Question: 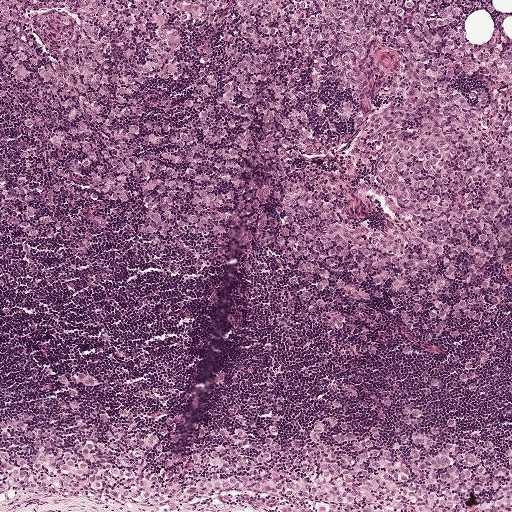
Which magnification is this H&E lymph node field most likely shown at?

Choices:
 (A) about 10×
 (B) about 40×
 (C) about 2.5×
 (D) about 5×
 (E) about 20×

Answer: (D) about 5×
This is a crop of a whole-slide image: an H&E-stained breast-cancer sentinel lymph node section at roughly 5× magnification (the crop spans about 1 mm).
Metastatic tumour is annotated in this field.
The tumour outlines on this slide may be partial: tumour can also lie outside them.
The outlined metastatic tumour's edge, as a closed clockwise path of 12 points: (0, 0), (493, 0), (511, 13), (501, 29), (511, 38), (511, 335), (473, 300), (327, 325), (246, 256), (107, 202), (32, 125), (2, 73).
About 45% of the image area is annotated as tumour.
Question: 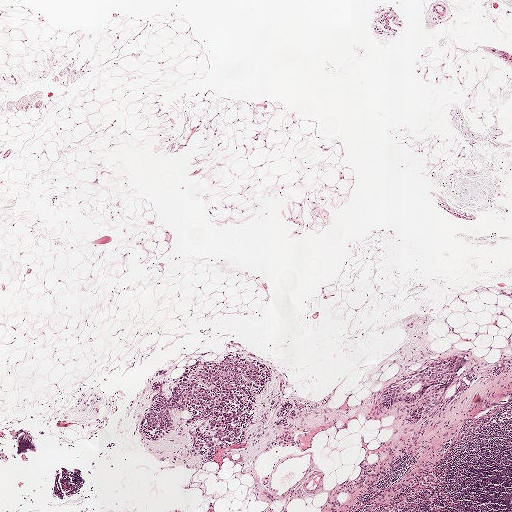
Which magnification is this H&E lymph node field most likely shown at?

Choices:
 (A) about 20×
 (B) about 40×
 (C) about 10×
 (D) about 5×
 (E) about 2.5×

Answer: (E) about 2.5×
This is a crop of a whole-slide image: an H&E-stained breast-cancer sentinel lymph node section at roughly 2.5× magnification (the crop spans about 2.0 mm).
Two metastatic tumour regions, each outlined as a closed clockwise path in crop pixels (x, y), largest first: region 1: (235, 353), (265, 363), (270, 381), (255, 398), (244, 435), (197, 449), (190, 435), (203, 422), (184, 425), (191, 415), (172, 408), (176, 423), (171, 431), (156, 440), (141, 431), (154, 391), (150, 385), (160, 378), (152, 370), (166, 367), (162, 387), (170, 396), (182, 370), (198, 361); region 2: (460, 356), (468, 358), (469, 361), (454, 374), (444, 398), (422, 420), (407, 423), (404, 418), (438, 389), (438, 384), (428, 386), (417, 401), (409, 406), (396, 406), (388, 411), (379, 407), (380, 396), (390, 385), (404, 380), (443, 360).
About 5% of the image area is annotated as tumour.
Question: 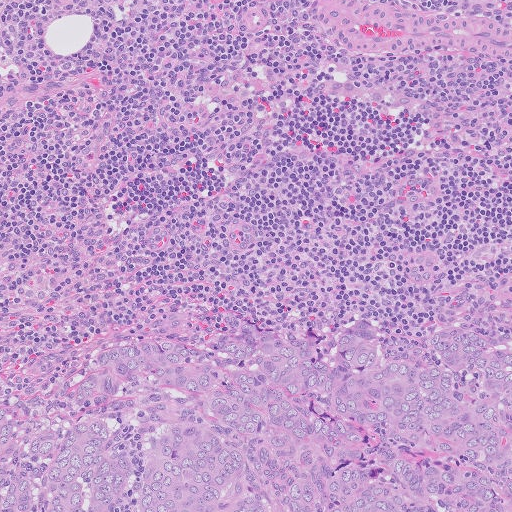
Which magnification is this H&E lymph node field most likely shown at?

Choices:
 (A) about 5×
 (B) about 10×
 (C) about 40×
 (D) about 2.5×
 (E) about 20×

Answer: (B) about 10×
A 0.51-mm field of an H&E-stained sentinel lymph node from a breast-cancer patient (whole-slide image), shown at about 10×.
The outlined metastatic tumour's edge, as a closed clockwise path of 12 points: (508, 289), (511, 511), (0, 511), (0, 382), (140, 332), (225, 328), (243, 316), (300, 340), (363, 332), (417, 364), (438, 358), (436, 334).
About 35% of this field is tumour.
Question: 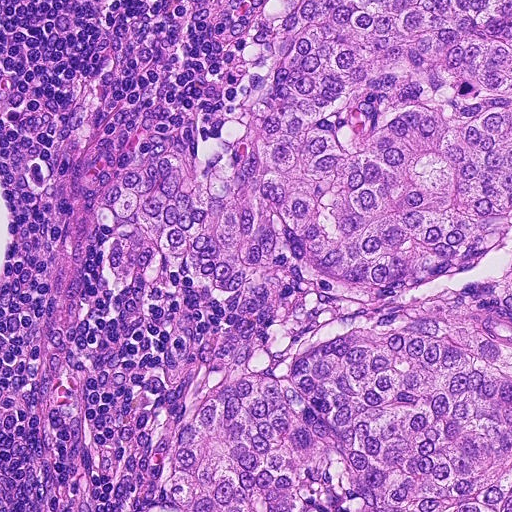
Which magnification is this H&E lymph node field most likely shown at?

Choices:
 (A) about 10×
 (B) about 5×
 (C) about 2.5×
 (D) about 40×
 (E) about 20×

Answer: (E) about 20×
Lymph node section stained with H&E, from a whole-slide image of a breast-cancer sentinel node. Magnification about 20×, about 0.23 mm across the frame.
One metastatic tumour region; its boundary, reduced to 19 corners and listed clockwise: (253, 0), (511, 0), (511, 511), (359, 511), (365, 496), (335, 454), (291, 511), (142, 511), (170, 488), (194, 406), (248, 334), (246, 306), (158, 243), (142, 280), (118, 293), (96, 273), (92, 216), (128, 172), (206, 124).
About 65% of the image area is annotated as tumour.